Image:
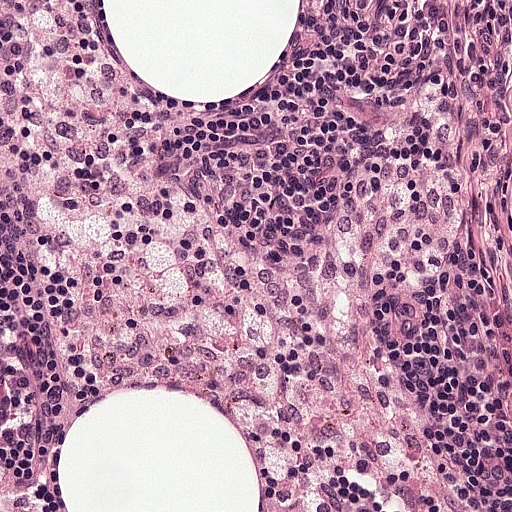
This is a crop of a whole-slide image: an H&E-stained breast-cancer sentinel lymph node section at roughly 20× magnification (the crop spans about 0.25 mm).
Question:
Is there metastatic carcinoma in this field?
Answer:
No. No metastatic tumour is outlined in this field.